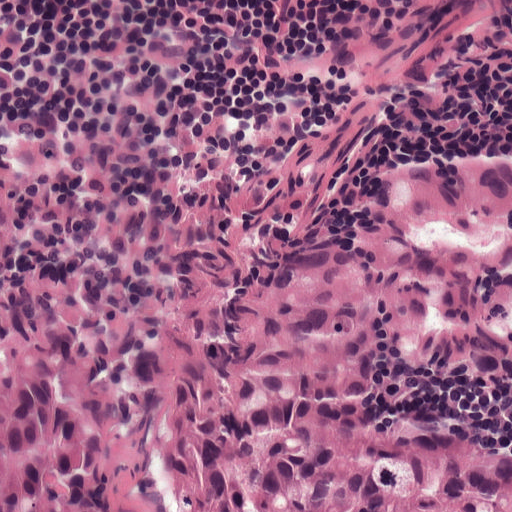
Lymph node section stained with H&E, from a whole-slide image of a breast-cancer sentinel node. Magnification about 20×, about 0.25 mm across the frame.
Tumour region outline (a closed clockwise path, crop pixels): (0, 110), (136, 126), (211, 194), (308, 216), (398, 168), (490, 136), (511, 147), (511, 511), (0, 511).
About 70% of this field is tumour.